Question: 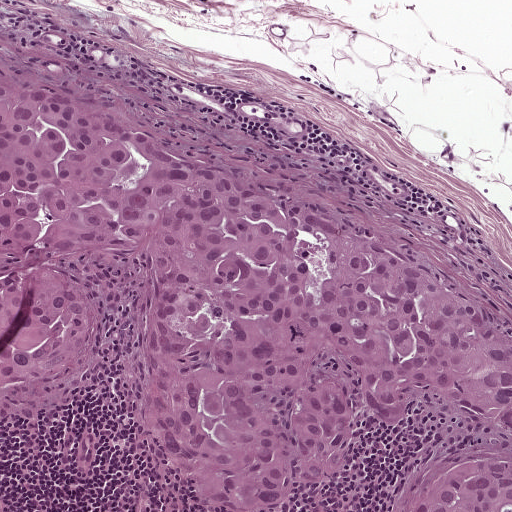
H&E-stained section of a sentinel lymph node (breast cancer), from a whole-slide image, viewed at about 10×: the field is about 0.5 mm across.
Estimate the proportion of this field that is metastatic tumour.

Choices:
 (A) about 50% or more
 (B) about 25% to 45%
 (C) about 5% or less
 (D) about 10% to 20%
 (E) none: no tumour is outlined

Answer: (A) about 50% or more
About 50% of the field is tumour.
Metastatic tumour outline, simplified to 21 points and listed clockwise in crop pixels (x, y): (0, 60), (478, 296), (511, 327), (511, 511), (400, 511), (508, 446), (434, 399), (402, 434), (366, 422), (360, 458), (301, 506), (191, 510), (133, 410), (136, 262), (63, 264), (98, 365), (67, 386), (0, 386), (0, 275), (29, 259), (12, 259).